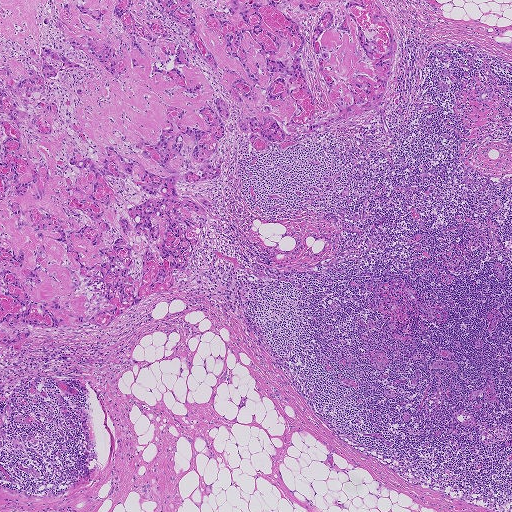
H&E-stained section of a sentinel lymph node (breast cancer), from a whole-slide image, viewed at about 2.5×: the field is about 1.9 mm across.
The outlined metastatic tumour's edge, as a closed clockwise path of 15 points: (0, 0), (381, 5), (396, 44), (387, 102), (259, 153), (237, 118), (222, 120), (222, 176), (193, 188), (212, 205), (209, 217), (170, 288), (106, 328), (39, 326), (0, 346).
The annotated tumour makes up about 35% of the crop.